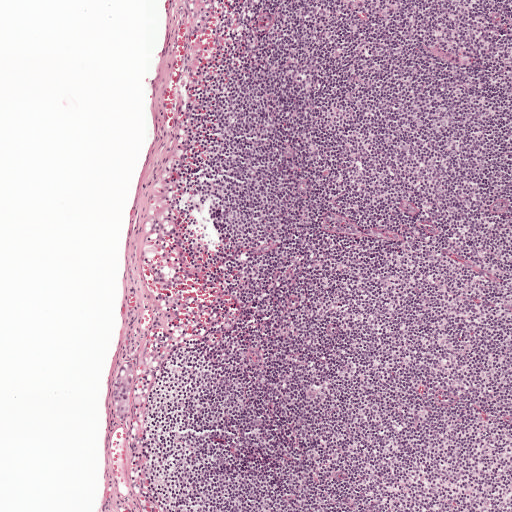
Lymph node section stained with H&E, from a whole-slide image of a breast-cancer sentinel node. Magnification about 5×, about 1 mm across the frame.
Tumour region outline (a closed clockwise path, crop pixels): (128, 360), (133, 366), (135, 391), (129, 416), (122, 423), (115, 418), (112, 406), (114, 381), (119, 369).
Tumour covers under 5% of the frame.